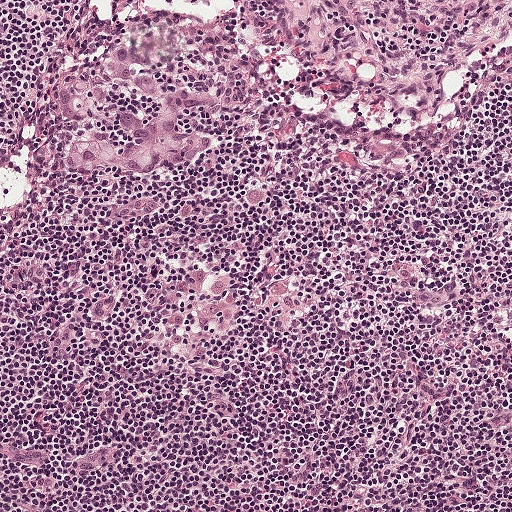
Lymph node section stained with H&E, from a whole-slide image of a breast-cancer sentinel node. Magnification about 10×, about 0.5 mm across the frame.
One metastatic tumour region; its boundary, reduced to 20 corners and listed clockwise: (154, 45), (163, 82), (190, 84), (227, 102), (216, 109), (200, 105), (187, 108), (191, 126), (219, 132), (219, 144), (197, 162), (152, 171), (120, 165), (90, 171), (67, 162), (71, 126), (53, 88), (85, 64), (103, 64), (120, 46).
Tumour covers about 5% of the frame.